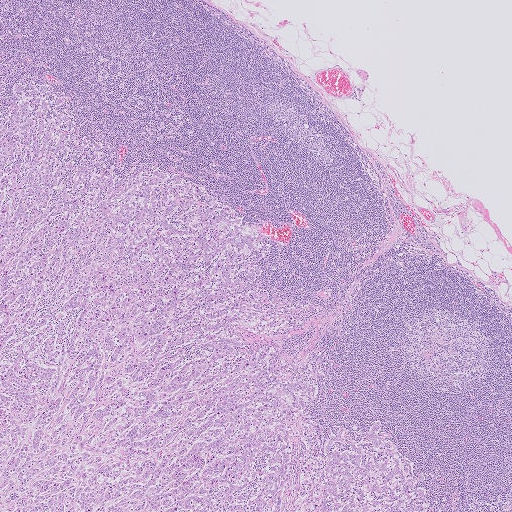
Lymph node section stained with H&E, from a whole-slide image of a breast-cancer sentinel node. Magnification about 2.5×, about 2.0 mm across the frame.
Tumour region outline (a closed clockwise path, crop pixels): (16, 82), (58, 86), (122, 165), (165, 168), (254, 217), (286, 295), (325, 306), (271, 333), (318, 373), (325, 415), (387, 426), (441, 510), (0, 511), (0, 94).
About 45% of the image area is annotated as tumour.